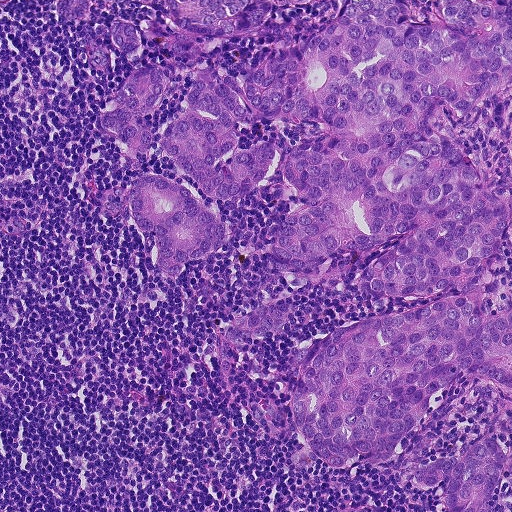
H&E-stained section of a sentinel lymph node (breast cancer), from a whole-slide image, viewed at about 10×: the field is about 0.46 mm across.
Outlines of two tumour regions, largest first (closed clockwise paths, crop pixels): region 1: (511, 0), (511, 511), (445, 511), (446, 480), (401, 476), (489, 435), (504, 399), (478, 372), (404, 455), (351, 472), (288, 410), (311, 340), (459, 291), (364, 288), (414, 230), (277, 272), (284, 332), (223, 374), (218, 343), (275, 302), (283, 166), (217, 202), (222, 248), (172, 279), (105, 215), (105, 188), (153, 174), (210, 200), (159, 148), (198, 62), (140, 156), (100, 132), (168, 53), (86, 65), (107, 26), (145, 24), (136, 2); region 2: (96, 0), (90, 17), (74, 27), (56, 21), (55, 1).
About 50% of the image area is annotated as tumour.